A 1-mm field of an H&E-stained sentinel lymph node from a breast-cancer patient (whole-slide image), shown at about 5×.
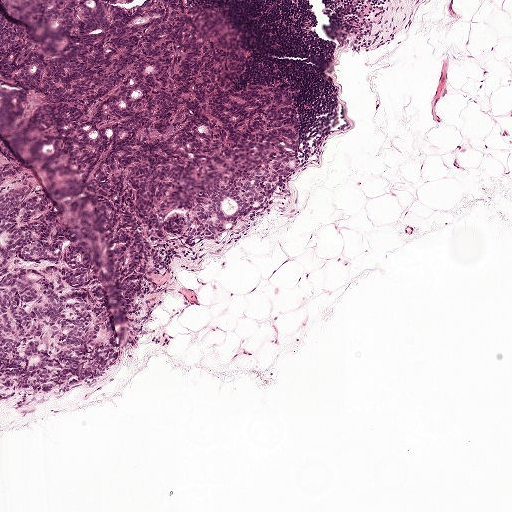
Question: Trace the edge of each tumour region in this crop, as (x, y) pixel points.
Answer: Boundaries of two metastatic tumour regions, simplified and listed clockwise, largest first: region 1: (111, 0), (210, 0), (223, 11), (261, 38), (292, 86), (300, 140), (265, 131), (194, 156), (151, 192), (151, 211), (186, 212), (294, 154), (300, 161), (261, 205), (159, 267), (131, 269), (0, 78), (0, 7), (17, 34), (56, 54), (77, 50), (81, 26); region 2: (0, 145), (34, 180), (59, 236), (91, 281), (111, 338), (111, 358), (95, 378), (59, 389), (1, 390).
About 25% of this field is tumour.